Question: 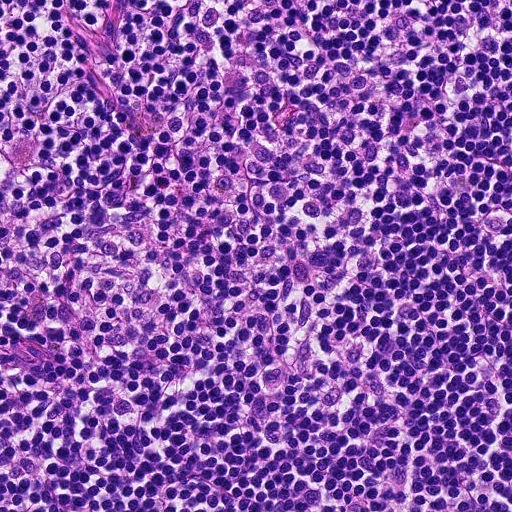
Which magnification is this H&E lymph node field most likely shown at?

Choices:
 (A) about 5×
 (B) about 10×
 (C) about 2.5×
 (D) about 40×
 (E) about 20×

Answer: (E) about 20×
This is a crop of a whole-slide image: an H&E-stained breast-cancer sentinel lymph node section at roughly 20× magnification (the crop spans about 0.23 mm).